Lymph node section stained with H&E, from a whole-slide image of a breast-cancer sentinel node. Magnification about 20×, about 0.23 mm across the frame.
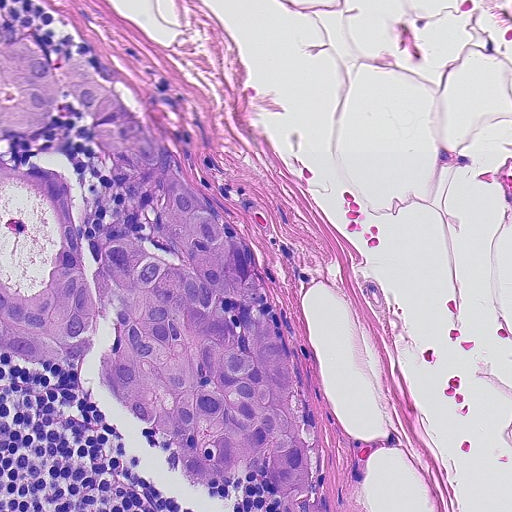
Tumour region outline (a closed clockwise path, crop pixels): (0, 31), (10, 45), (32, 32), (52, 68), (82, 52), (252, 245), (291, 342), (326, 511), (269, 511), (278, 508), (274, 486), (258, 470), (218, 490), (178, 474), (104, 387), (106, 322), (86, 360), (55, 369), (0, 344).
About 35% of the image area is annotated as tumour.